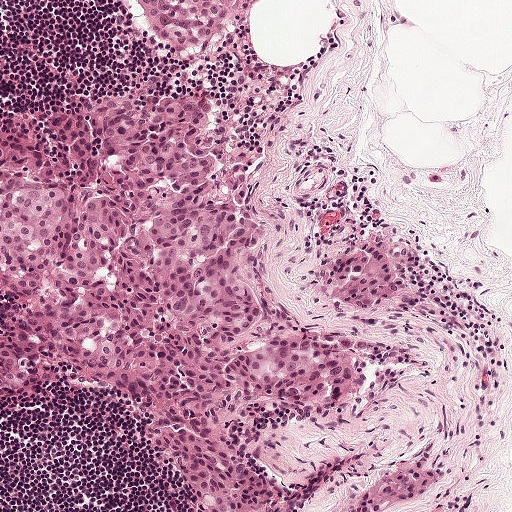
Lymph node section stained with H&E, from a whole-slide image of a breast-cancer sentinel node. Magnification about 10×, about 0.5 mm across the frame.
Boundaries of four metastatic tumour regions, simplified and listed clockwise, largest first: region 1: (129, 91), (189, 100), (266, 225), (250, 270), (268, 305), (292, 333), (358, 367), (357, 389), (334, 401), (286, 396), (244, 410), (244, 444), (282, 511), (199, 511), (113, 396), (66, 388), (0, 401), (0, 323), (10, 306), (0, 284), (0, 161), (14, 149), (52, 150), (59, 122); region 2: (369, 238), (383, 246), (406, 272), (407, 285), (398, 297), (352, 314), (341, 310), (331, 301), (326, 292), (325, 280), (334, 257); region 3: (231, 0), (219, 41), (201, 51), (180, 54), (163, 50), (130, 13), (124, 1); region 4: (425, 451), (440, 471), (441, 478), (435, 486), (408, 502), (398, 511), (348, 511), (353, 495), (358, 490), (409, 456).
About 40% of the image area is annotated as tumour.